Question: 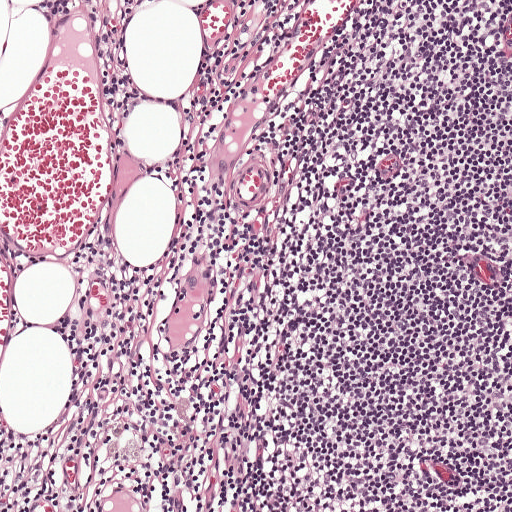
About what magnification does this crop show?

Choices:
 (A) about 20×
 (B) about 5×
 (C) about 40×
 (D) about 10×
 (E) about 2.5×

Answer: (D) about 10×
This is a crop of a whole-slide image: an H&E-stained breast-cancer sentinel lymph node section at roughly 10× magnification (the crop spans about 0.5 mm).